This is a crop of a whole-slide image: an H&E-stained breast-cancer sentinel lymph node section at roughly 2.5× magnification (the crop spans about 1.9 mm).
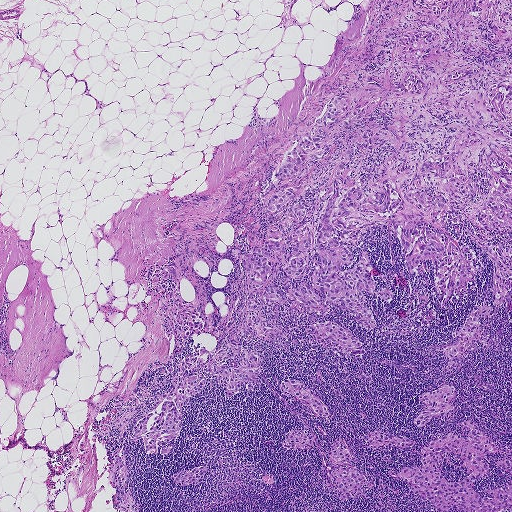
Boundaries of eight metastatic tumour regions, simplified and listed clockwise, largest first: region 1: (466, 419), (493, 441), (498, 451), (482, 458), (489, 466), (471, 484), (475, 491), (491, 499), (484, 492), (511, 481), (511, 508), (443, 511), (429, 498), (422, 501), (414, 493), (411, 480), (399, 472), (424, 466), (420, 452), (431, 441), (451, 432), (465, 436), (470, 429), (459, 421); region 2: (337, 440), (344, 443), (349, 453), (341, 462), (362, 472), (366, 479), (360, 489), (369, 497), (358, 496), (357, 499), (353, 499), (351, 495), (344, 499), (340, 499), (339, 491), (331, 478), (332, 470), (337, 463), (330, 460), (329, 451); region 3: (443, 384), (451, 385), (454, 387), (454, 396), (449, 403), (453, 409), (452, 413), (449, 416), (432, 419), (422, 427), (417, 427), (414, 425), (414, 420), (417, 413), (425, 406), (424, 403), (417, 398), (419, 394), (436, 389); region 4: (122, 444), (119, 454), (123, 456), (128, 470), (130, 493), (141, 511), (134, 511), (119, 500), (116, 489), (110, 479), (110, 472), (113, 465), (109, 460), (108, 456); region 5: (286, 379), (297, 379), (316, 393), (326, 405), (330, 412), (330, 416), (327, 417), (320, 416), (296, 396), (283, 394), (280, 383); region 6: (373, 431), (381, 431), (404, 437), (414, 442), (413, 446), (409, 447), (402, 448), (392, 443), (389, 450), (371, 447), (366, 441), (366, 437); region 7: (294, 429), (305, 429), (313, 440), (311, 447), (300, 450), (284, 448), (281, 446), (282, 442), (290, 430); region 8: (201, 466), (204, 466), (207, 469), (204, 476), (204, 480), (201, 482), (187, 485), (179, 485), (173, 481), (171, 478), (172, 475), (175, 472).
One more annotated tumour region covers about 25% of the frame and lies mostly in its right half.
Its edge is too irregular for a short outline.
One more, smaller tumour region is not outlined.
About 30% of this field is tumour.